Lymph node section stained with H&E, from a whole-slide image of a breast-cancer sentinel node. Magnification about 2.5×, about 2.0 mm across the frame.
Question: 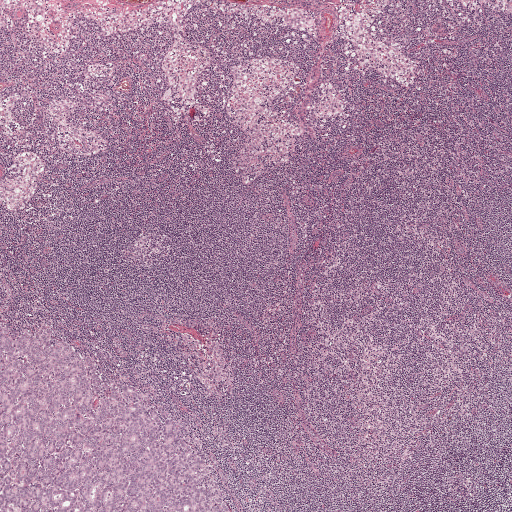
About how much of this crop is taken up by metastatic carcinoma?

Choices:
 (A) about 5% or less
 (B) about 10% to 20%
 (C) none: no tumour is outlined
 (D) about 25% to 45%
 (E) about 50% or more

Answer: (B) about 10% to 20%
About 10% of the field is tumour.
Tumour region outline (a closed clockwise path, crop pixels): (43, 323), (92, 356), (103, 374), (166, 404), (197, 438), (236, 511), (0, 511), (0, 325), (29, 330).